Lymph node section stained with H&E, from a whole-slide image of a breast-cancer sentinel node. Magnification about 5×, about 1 mm across the frame.
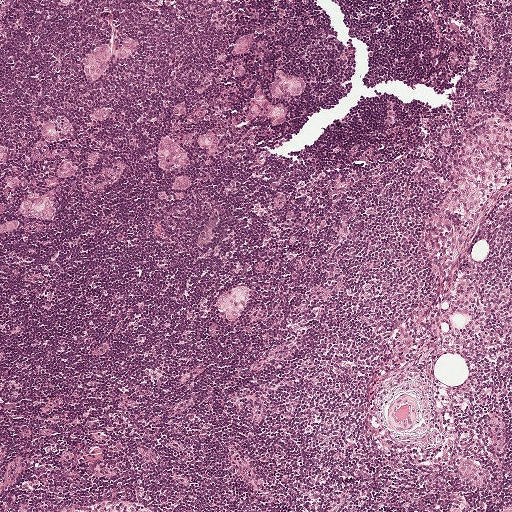
The eight largest tumour regions' boundaries, simplified and listed clockwise, largest first: region 1: (241, 283), (250, 284), (252, 287), (252, 295), (246, 313), (236, 323), (227, 322), (223, 314), (219, 314), (216, 305), (217, 298), (222, 294), (226, 286); region 2: (164, 132), (178, 140), (184, 149), (188, 151), (188, 167), (172, 174), (162, 172), (156, 164), (156, 146); region 3: (282, 67), (286, 71), (304, 79), (307, 84), (306, 93), (296, 99), (273, 99), (268, 87), (268, 83), (277, 68); region 4: (258, 88), (265, 92), (270, 102), (286, 104), (289, 110), (288, 122), (280, 127), (271, 124), (269, 119), (264, 116), (249, 119), (248, 112), (253, 92); region 5: (28, 191), (36, 195), (53, 197), (57, 206), (54, 221), (23, 218), (19, 213), (19, 209), (22, 198), (24, 198), (25, 192); region 6: (102, 42), (112, 46), (112, 67), (103, 78), (96, 81), (89, 81), (84, 77), (83, 62), (86, 55), (93, 46); region 7: (459, 458), (485, 464), (490, 477), (484, 488), (470, 487), (462, 482), (454, 464); region 8: (67, 119), (76, 128), (75, 134), (70, 139), (58, 142), (45, 142), (41, 134), (43, 122), (46, 121).
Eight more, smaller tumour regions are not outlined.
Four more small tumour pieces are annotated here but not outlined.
The annotated tumour makes up about 5% of the crop.